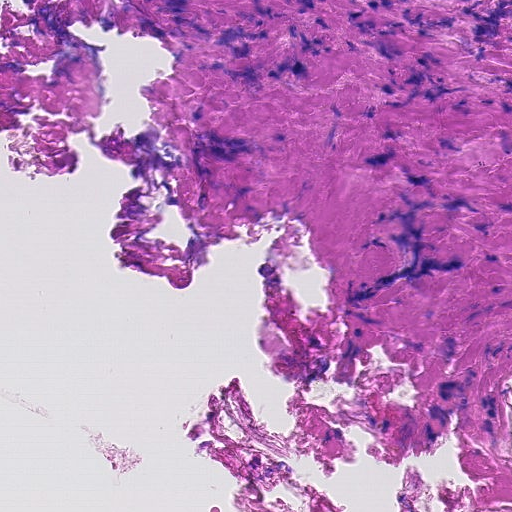
This is a crop of a whole-slide image: an H&E-stained breast-cancer sentinel lymph node section at roughly 20× magnification (the crop spans about 0.23 mm).
Question: Which parts of this field are metastatic tumour? Answer with the outline of each region, in pixels.
Answer: One metastatic tumour region; its boundary, reduced to 15 corners and listed clockwise: (74, 0), (511, 0), (511, 265), (339, 322), (338, 274), (374, 202), (348, 110), (375, 97), (386, 66), (353, 50), (326, 56), (268, 114), (196, 96), (155, 39), (114, 36).
About 25% of the image area is annotated as tumour.